Question: 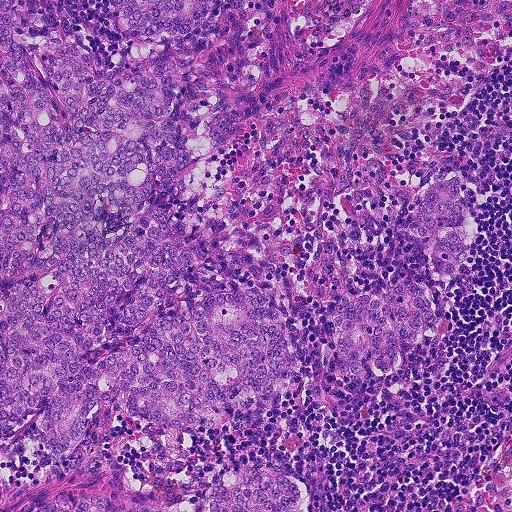
This is a crop of a whole-slide image: an H&E-stained breast-cancer sentinel lymph node section at roughly 10× magnification (the crop spans about 0.46 mm).
About how much of this crop is taken up by metastatic carcinoma?

Choices:
 (A) about 10% to 20%
 (B) about 50% or more
 (C) about 25% to 45%
 (D) none: no tumour is outlined
 (E) about 5% or less

Answer: (B) about 50% or more
About 50% of the field is tumour.
One metastatic tumour region; its boundary, reduced to 24 corners and listed clockwise: (0, 0), (110, 66), (131, 40), (103, 0), (212, 0), (175, 106), (196, 258), (175, 310), (259, 285), (290, 347), (332, 347), (340, 298), (423, 279), (415, 193), (477, 179), (442, 324), (396, 376), (296, 358), (264, 421), (181, 432), (213, 470), (284, 463), (310, 502), (0, 511).